A 1-mm field of an H&E-stained sentinel lymph node from a breast-cancer patient (whole-slide image), shown at about 5×.
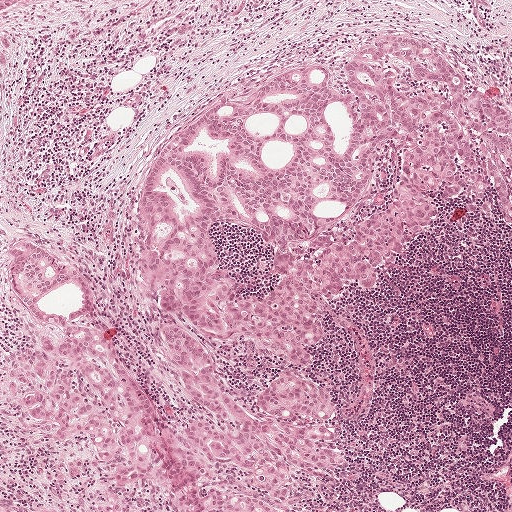
Question: Is any metastatic breast cancer visible in this crop?
Answer: Yes.
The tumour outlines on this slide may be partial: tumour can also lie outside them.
The outlined metastatic tumour's edge, as a closed clockwise path of 18 points: (323, 56), (336, 90), (362, 114), (372, 138), (369, 184), (333, 222), (290, 244), (232, 225), (214, 230), (214, 246), (245, 276), (248, 306), (239, 334), (210, 339), (184, 324), (137, 261), (140, 176), (181, 126).
About 15% of the image area is annotated as tumour.